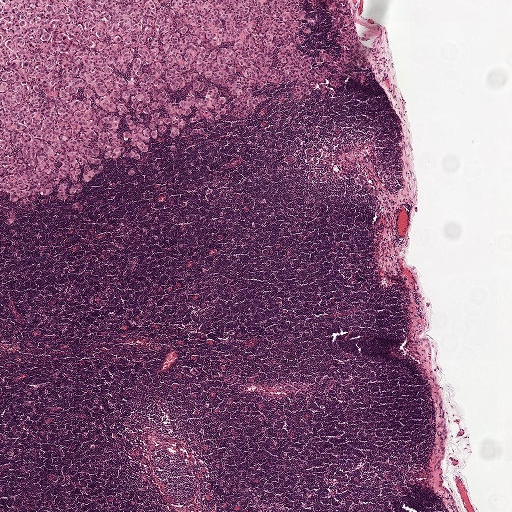
Lymph node section stained with H&E, from a whole-slide image of a breast-cancer sentinel node. Magnification about 2.5×, about 2.0 mm across the frame.
Question: Which parts of this field are metastatic tumour?
Answer: The outlined metastatic tumour's edge, as a closed clockwise path of 13 points: (0, 0), (349, 0), (363, 44), (358, 80), (328, 98), (274, 106), (248, 126), (152, 148), (138, 165), (110, 169), (74, 205), (39, 204), (0, 234).
About 20% of this field is tumour.